Image:
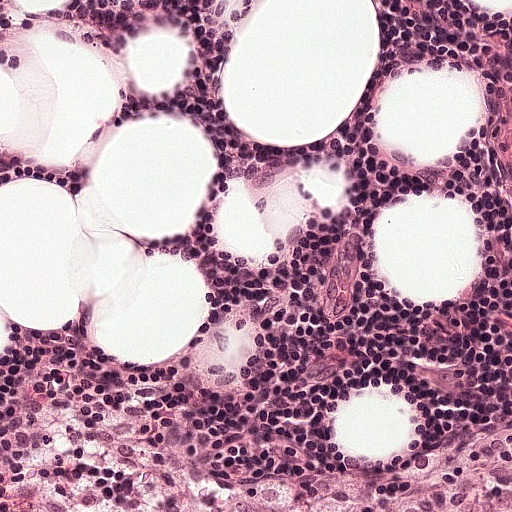
This is a crop of a whole-slide image: an H&E-stained breast-cancer sentinel lymph node section at roughly 20× magnification (the crop spans about 0.25 mm).
Question:
Is any metastatic breast cancer visible in this crop?
Answer:
No, this field holds no outlined metastasis.